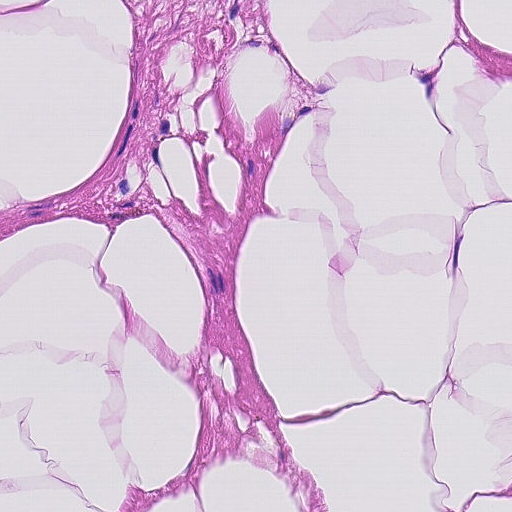
Lymph node section stained with H&E, from a whole-slide image of a breast-cancer sentinel node. Magnification about 20×, about 0.23 mm across the frame.
Question: Is any metastatic breast cancer visible in this crop?
Answer: No, this field holds no outlined metastasis.